A 1.9-mm field of an H&E-stained sentinel lymph node from a breast-cancer patient (whole-slide image), shown at about 2.5×.
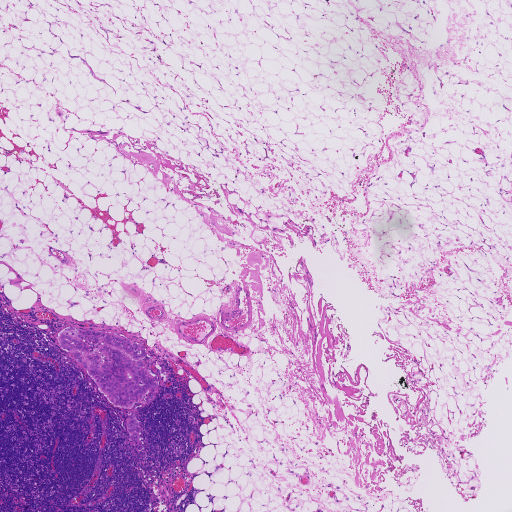
Boundaries of two metastatic tumour regions, simplified and listed clockwise, largest first: region 1: (70, 326), (115, 334), (142, 344), (147, 353), (141, 368), (148, 368), (157, 380), (153, 400), (146, 404), (146, 396), (135, 402), (131, 408), (118, 408), (109, 402), (58, 341), (59, 332); region 2: (130, 415), (134, 415), (139, 422), (141, 428), (137, 437), (142, 444), (138, 445), (132, 443), (126, 424).
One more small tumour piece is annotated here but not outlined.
The annotated tumour makes up under 5% of the crop.